Image:
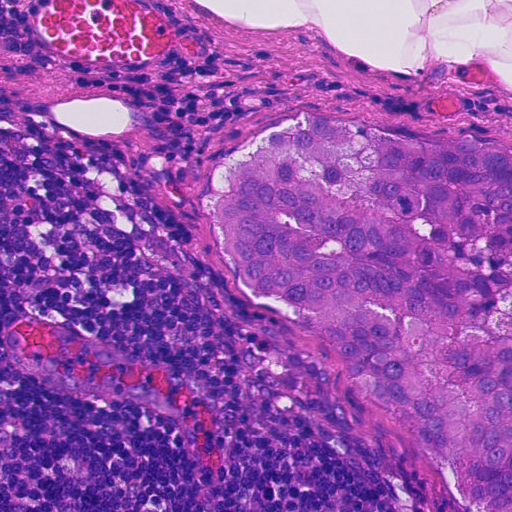
A 0.23-mm field of an H&E-stained sentinel lymph node from a breast-cancer patient (whole-slide image), shown at about 20×.
Question:
Show where the tumour is in this image.
Answer:
The outlined metastatic tumour's edge, as a closed clockwise path of 10 points: (308, 108), (440, 141), (511, 144), (511, 511), (461, 511), (414, 444), (250, 292), (213, 228), (206, 178), (222, 158).
About 30% of the image area is annotated as tumour.